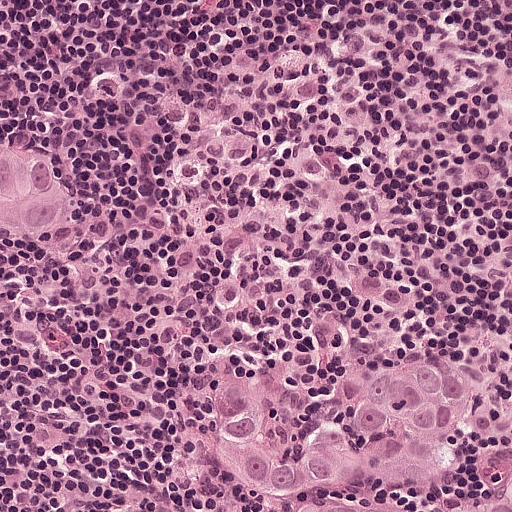
H&E-stained section of a sentinel lymph node (breast cancer), from a whole-slide image, viewed at about 20×: the field is about 0.25 mm across.
This field holds annotated metastatic tumour.
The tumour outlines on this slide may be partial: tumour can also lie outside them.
Boundaries of two metastatic tumour regions, simplified and listed clockwise, largest first: region 1: (428, 358), (486, 360), (500, 366), (500, 408), (445, 469), (406, 487), (420, 511), (290, 511), (262, 477), (222, 447), (224, 380), (256, 376), (267, 381), (276, 406), (272, 434), (298, 450), (364, 414), (367, 389), (388, 372); region 2: (0, 88), (46, 137), (57, 157), (74, 218), (84, 242), (84, 250), (71, 259), (55, 259), (28, 251), (0, 262).
About 15% of the image area is annotated as tumour.